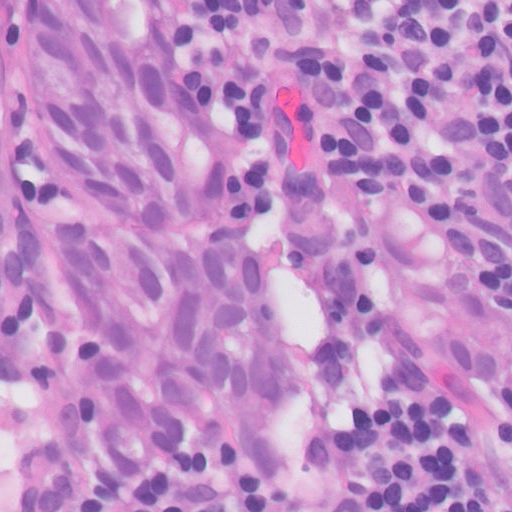
H&E-stained section of a sentinel lymph node (breast cancer), from a whole-slide image, viewed at about 40×: the field is about 0.13 mm across.
One metastatic tumour region; its boundary, reduced to 10 corners and listed clockwise: (207, 0), (263, 167), (300, 355), (256, 471), (191, 489), (130, 475), (73, 450), (38, 388), (0, 282), (9, 5).
About 45% of this field is tumour.